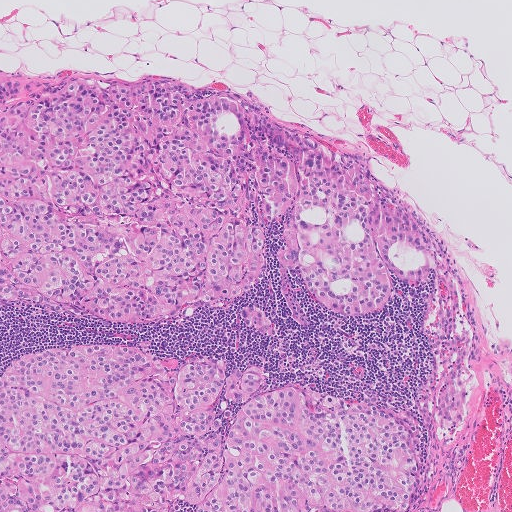
This is a crop of a whole-slide image: an H&E-stained breast-cancer sentinel lymph node section at roughly 5× magnification (the crop spans about 1.0 mm).
Boundaries of three metastatic tumour regions, simplified and listed clockwise, largest first: region 1: (0, 74), (161, 76), (242, 95), (428, 230), (433, 258), (372, 316), (317, 310), (273, 229), (272, 283), (219, 312), (133, 321), (0, 304); region 2: (90, 340), (259, 361), (391, 418), (414, 440), (424, 511), (0, 511), (0, 372), (34, 352); region 3: (257, 302), (274, 314), (282, 337), (267, 338), (252, 333), (238, 316), (244, 305).
Tumour covers about 55% of the frame.